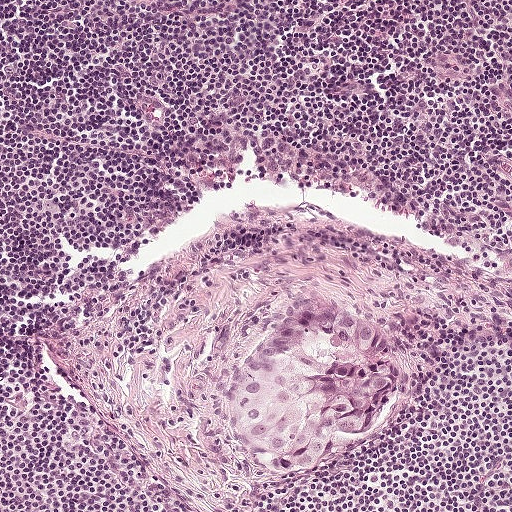
A 0.5-mm field of an H&E-stained sentinel lymph node from a breast-cancer patient (whole-slide image), shown at about 10×.
Question: Describe where the metastatic carcinoma lies in this crop.
Answer: The outlined metastatic tumour's edge, as a closed clockwise path of 15 points: (319, 304), (329, 307), (388, 344), (398, 368), (397, 402), (394, 415), (370, 442), (350, 444), (304, 480), (289, 480), (266, 473), (252, 458), (240, 425), (239, 394), (279, 324).
About 5% of the image area is annotated as tumour.